Question: 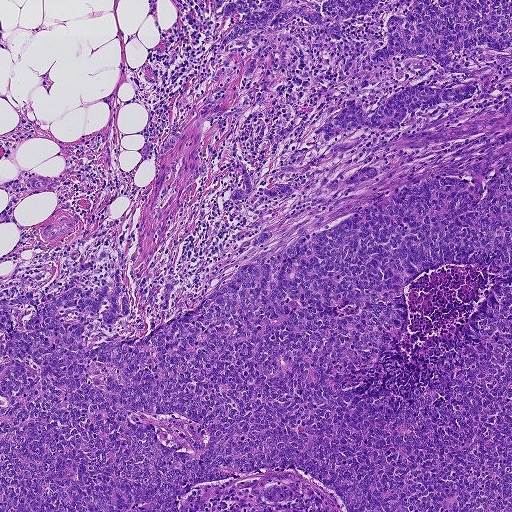
A 0.93-mm field of an H&E-stained sentinel lymph node from a breast-cancer patient (whole-slide image), shown at about 5×.
About how much of this crop is taken up by metastatic carcinoma?

Choices:
 (A) about 10% to 20%
 (B) about 50% or more
 (C) none: no tumour is outlined
 (D) about 5% or less
 (E) about 25% to 45%

Answer: (B) about 50% or more
About 70% of the field is tumour.
Tumour region outline (a closed clockwise path, crop pixels): (511, 0), (511, 511), (0, 511), (0, 289), (118, 280), (133, 310), (92, 322), (92, 342), (191, 310), (252, 247), (230, 198), (240, 166), (277, 177), (346, 104), (376, 104), (415, 79), (346, 86), (343, 42), (301, 28), (213, 49), (232, 21), (208, 5).